H&E-stained section of a sentinel lymph node (breast cancer), from a whole-slide image, viewed at about 20×: the field is about 0.23 mm across.
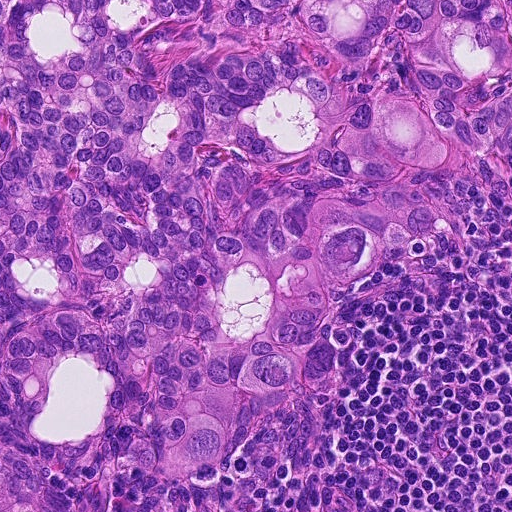
Question: Which parts of this field are metastatic tumour?
Answer: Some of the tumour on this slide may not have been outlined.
Metastatic tumour outline, simplified to 15 points and listed clockwise in crop pixels (x, y): (0, 0), (511, 0), (511, 176), (486, 156), (435, 181), (462, 228), (456, 252), (357, 284), (340, 302), (332, 380), (264, 420), (218, 482), (118, 499), (115, 511), (0, 511).
About 75% of the image area is annotated as tumour.